H&E-stained section of a sentinel lymph node (breast cancer), from a whole-slide image, viewed at about 5×: the field is about 0.93 mm across.
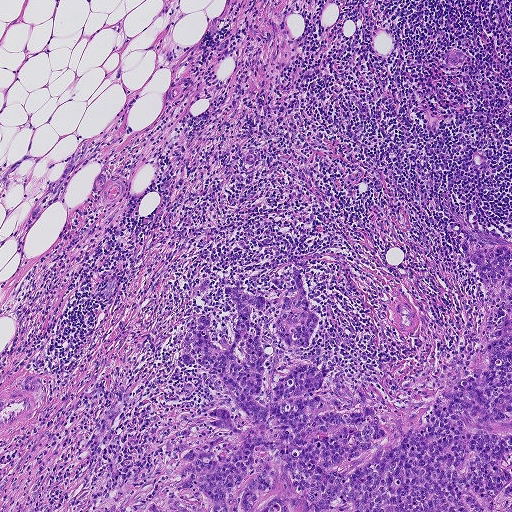
One metastatic tumour region; its boundary, reduced to 23 corners and listed clockwise: (455, 228), (509, 241), (511, 511), (129, 511), (163, 491), (173, 435), (221, 404), (213, 381), (181, 358), (218, 278), (274, 294), (276, 273), (290, 296), (288, 264), (301, 268), (322, 320), (304, 356), (327, 361), (346, 401), (409, 426), (467, 361), (482, 322), (483, 293).
Tumour covers about 20% of the frame.